H&E-stained section of a sentinel lymph node (breast cancer), from a whole-slide image, viewed at about 5×: the field is about 0.93 mm across.
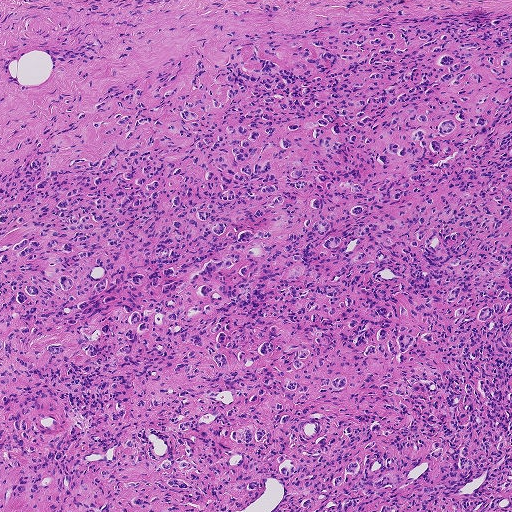
The outlined metastatic tumour's edge, as a closed clockwise path of 11 points: (507, 17), (511, 511), (0, 511), (0, 189), (23, 166), (42, 154), (58, 170), (99, 155), (102, 141), (76, 114), (213, 48).
About 85% of this field is tumour.